Question: 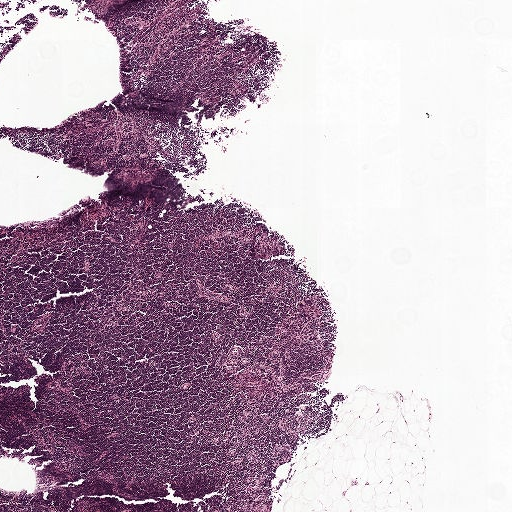
About what magnification does this crop show?

Choices:
 (A) about 10×
 (B) about 5×
 (C) about 40×
 (D) about 2.5×
 (E) about 20×

Answer: (D) about 2.5×
This is a crop of a whole-slide image: an H&E-stained breast-cancer sentinel lymph node section at roughly 2.5× magnification (the crop spans about 2.0 mm).